Lymph node section stained with H&E, from a whole-slide image of a breast-cancer sentinel node. Magnification about 10×, about 0.5 mm across the frame.
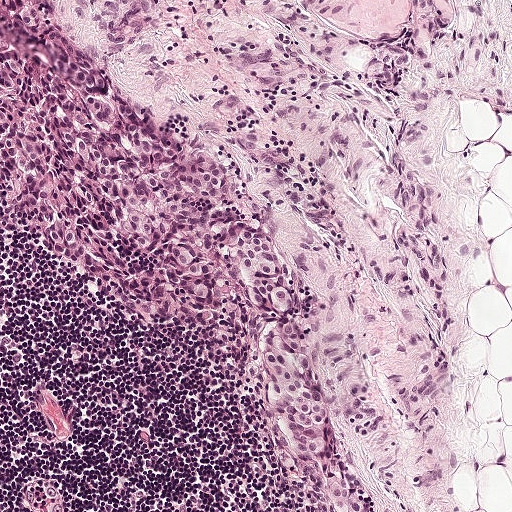
Outlines of two tumour regions, largest first (closed clockwise paths, crop pixels): region 1: (0, 41), (35, 59), (44, 57), (40, 42), (62, 44), (260, 204), (304, 294), (336, 455), (352, 464), (371, 511), (338, 511), (284, 456), (260, 402), (248, 302), (158, 324), (119, 313), (37, 234), (0, 158); region 2: (2, 0), (53, 0), (56, 17), (52, 32), (45, 36), (40, 36), (31, 29).
Tumour covers about 25% of the frame.